H&E-stained section of a sentinel lymph node (breast cancer), from a whole-slide image, viewed at about 20×: the field is about 0.25 mm across.
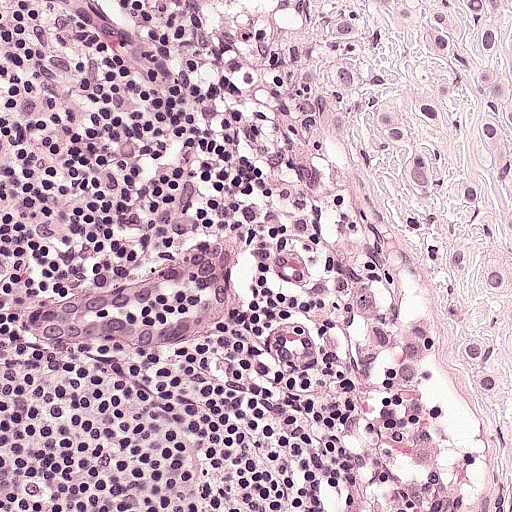
Metastatic tumour outline, simplified to 14 points and listed clockwise in crop pixels (x, y): (511, 0), (511, 511), (494, 496), (452, 384), (436, 379), (404, 394), (385, 382), (386, 342), (438, 312), (436, 250), (388, 158), (324, 95), (314, 73), (322, 1).
About 20% of the image area is annotated as tumour.